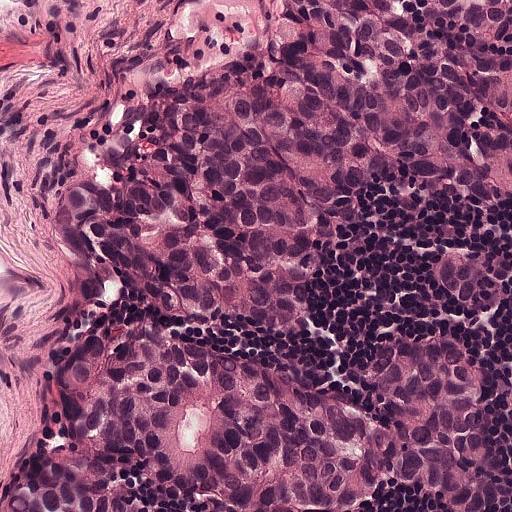
A 0.25-mm field of an H&E-stained sentinel lymph node from a breast-cancer patient (whole-slide image), shown at about 20×.
Question: Is there metastatic carcinoma in this field?
Answer: Yes.
The outlined metastatic tumour's edge, as a closed clockwise path of 23 points: (511, 0), (511, 218), (451, 206), (475, 322), (373, 213), (338, 224), (288, 334), (222, 356), (266, 372), (427, 336), (511, 372), (511, 446), (482, 454), (503, 511), (4, 511), (55, 478), (42, 417), (103, 306), (66, 278), (60, 192), (148, 122), (264, 78), (299, 4).
About 70% of the image area is annotated as tumour.